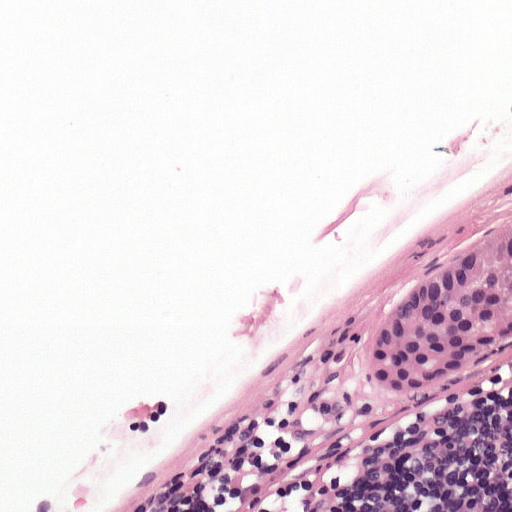
Lymph node section stained with H&E, from a whole-slide image of a breast-cancer sentinel node. Magnification about 20×, about 0.25 mm across the frame.
Tumour region outline (a closed clockwise path, crop pixels): (511, 207), (511, 342), (421, 396), (372, 386), (362, 356), (392, 309), (426, 268).
The annotated tumour makes up about 5% of the crop.